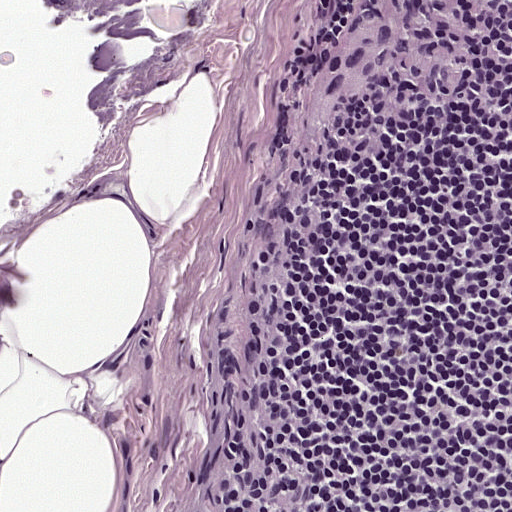
H&E-stained section of a sentinel lymph node (breast cancer), from a whole-slide image, viewed at about 20×: the field is about 0.25 mm across.
Tumour region outline (a closed clockwise path, crop pixels): (345, 0), (477, 0), (466, 68), (456, 94), (436, 118), (413, 100), (402, 63), (358, 102), (288, 123), (319, 35).
The annotated tumour makes up about 5% of the crop.